Question: 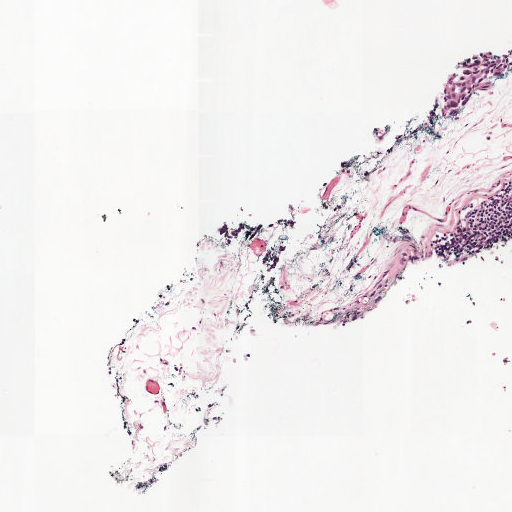
About what magnification does this crop show?

Choices:
 (A) about 20×
 (B) about 40×
 (C) about 5×
 (D) about 2.5×
 (E) about 10×

Answer: (C) about 5×
This is a crop of a whole-slide image: an H&E-stained breast-cancer sentinel lymph node section at roughly 5× magnification (the crop spans about 1 mm).
Four metastatic tumour regions, each outlined as a closed clockwise path in crop pixels (x, y), largest first: region 1: (511, 36), (511, 75), (484, 91), (464, 112), (442, 123), (412, 132), (441, 81), (465, 55); region 2: (288, 242), (282, 259), (267, 279), (260, 280), (262, 259), (269, 247); region 3: (227, 220), (233, 226), (247, 221), (247, 229), (227, 246), (215, 232), (222, 222); region 4: (292, 216), (296, 229), (267, 226), (275, 219).
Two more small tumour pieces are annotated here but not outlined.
Under 5% of the image area is annotated as tumour.